Image:
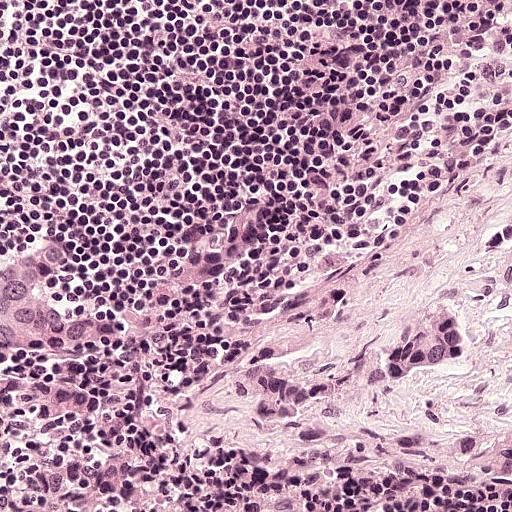
H&E-stained section of a sentinel lymph node (breast cancer), from a whole-slide image, viewed at about 20×: the field is about 0.25 mm across.
Question:
Does this lymph node field contain metastatic tumour?
Answer:
Yes.
Two metastatic tumour regions, each outlined as a closed clockwise path in crop pixels (x, y), largest first: region 1: (80, 236), (94, 263), (60, 294), (174, 316), (160, 402), (184, 511), (0, 511), (0, 258); region 2: (451, 310), (465, 315), (471, 339), (469, 350), (453, 360), (426, 366), (405, 382), (390, 388), (372, 385), (367, 378), (370, 354), (384, 348), (393, 333), (406, 323).
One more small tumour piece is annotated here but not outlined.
Tumour covers about 15% of the frame.